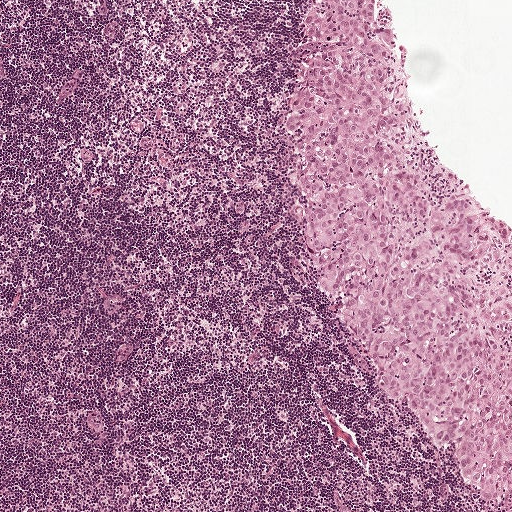
A 1-mm field of an H&E-stained sentinel lymph node from a breast-cancer patient (whole-slide image), shown at about 5×.
Question: Describe where the metastatic carcinoma lies in this crop.
Answer: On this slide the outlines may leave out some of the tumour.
The outlined metastatic tumour's edge, as a closed clockwise path of 12 points: (305, 0), (382, 0), (431, 149), (474, 202), (511, 229), (511, 493), (484, 502), (364, 373), (288, 208), (289, 65), (315, 41), (301, 19).
The annotated tumour makes up about 25% of the crop.

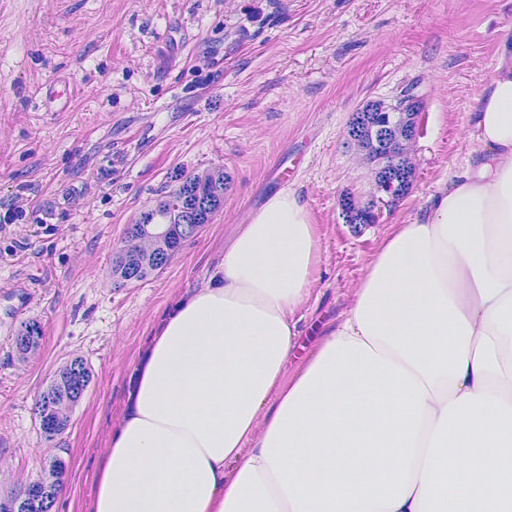
Lymph node section stained with H&E, from a whole-slide image of a breast-cancer sentinel node. Magnification about 20×, about 0.23 mm across the frame.
Question: Describe where the metastatic carcinoma lies in this crop.
Answer: Metastatic tumour outline, simplified to 14 points and listed clockwise in crop pixels (x, y): (0, 0), (481, 0), (444, 72), (432, 160), (413, 198), (354, 248), (326, 218), (314, 134), (348, 80), (282, 130), (130, 322), (74, 435), (59, 511), (0, 511).
The annotated tumour makes up about 50% of the crop.

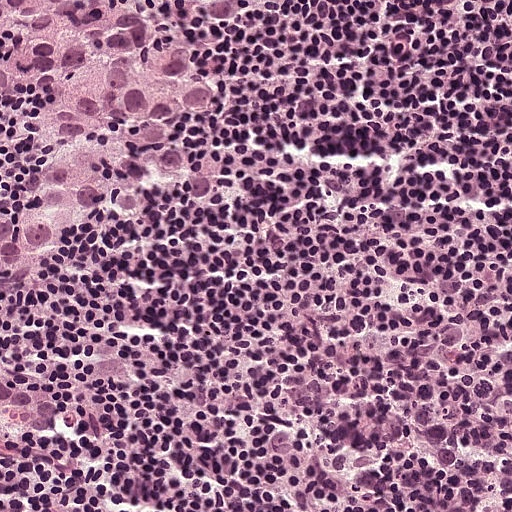
H&E-stained section of a sentinel lymph node (breast cancer), from a whole-slide image, viewed at about 20×: the field is about 0.25 mm across.
Question: Describe where the metastatic carcinoma lies in this crop.
Answer: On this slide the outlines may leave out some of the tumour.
Outlines of three tumour regions, largest first (closed clockwise paths, crop pixels): region 1: (0, 0), (119, 0), (170, 18), (220, 100), (208, 118), (174, 120), (170, 138), (218, 164), (220, 184), (208, 201), (156, 182), (135, 217), (92, 214), (46, 282), (0, 298), (0, 214), (40, 164), (39, 93), (0, 96), (0, 54), (24, 28), (0, 33); region 2: (20, 368), (54, 388), (64, 432), (32, 453), (0, 459), (0, 370); region 3: (176, 0), (298, 0), (268, 6), (239, 17), (212, 22).
The annotated tumour makes up about 20% of the crop.

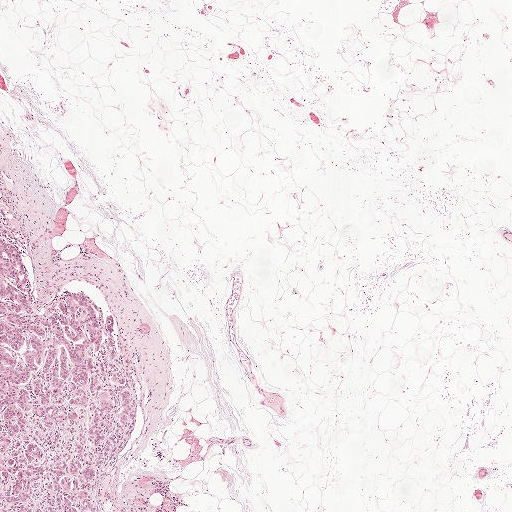
H&E-stained section of a sentinel lymph node (breast cancer), from a whole-slide image, viewed at about 2.5×: the field is about 2.0 mm across.
Question: Describe where the metastatic carcinoma lies in this crop.
Answer: One metastatic tumour region; its boundary, reduced to 15 corners and listed clockwise: (0, 238), (12, 242), (21, 259), (35, 314), (45, 316), (76, 293), (100, 311), (104, 325), (113, 318), (113, 342), (135, 412), (128, 440), (96, 478), (100, 511), (0, 511).
Tumour covers about 10% of the frame.